Image:
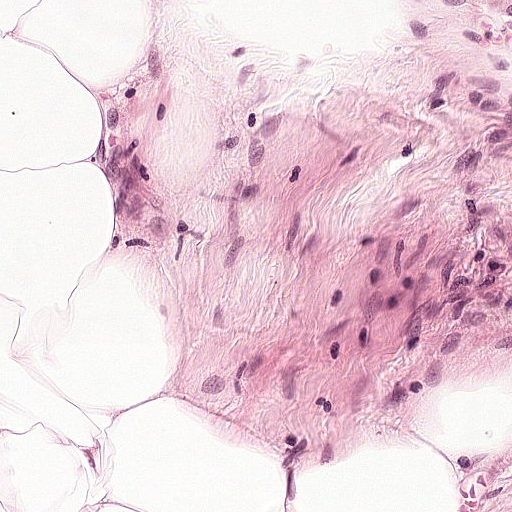
H&E-stained section of a sentinel lymph node (breast cancer), from a whole-slide image, viewed at about 20×: the field is about 0.25 mm across.
Question:
Is any metastatic breast cancer visible in this crop?
Answer:
No. No metastatic tumour is outlined in this field.